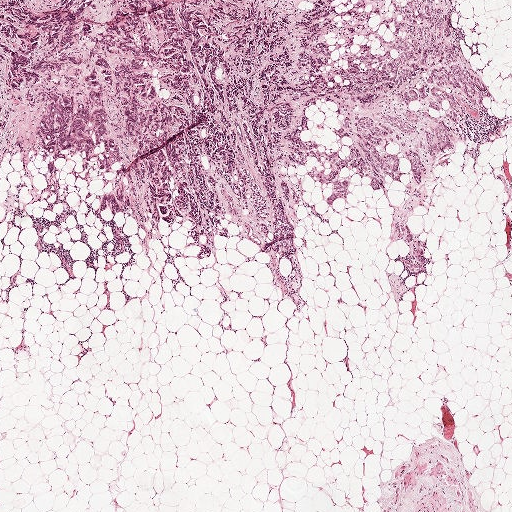
A 2.0-mm field of an H&E-stained sentinel lymph node from a breast-cancer patient (whole-slide image), shown at about 2.5×.
Metastatic tumour is annotated in this field.
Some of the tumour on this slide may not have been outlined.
Metastatic tumour outline, simplified to 18 points and listed clockwise in crop pixels (x, y): (0, 0), (458, 0), (501, 138), (443, 176), (434, 232), (443, 262), (422, 305), (375, 298), (373, 199), (325, 244), (294, 296), (258, 291), (242, 260), (219, 273), (149, 266), (109, 296), (45, 291), (0, 262).
The annotated tumour makes up about 50% of the crop.